Question: 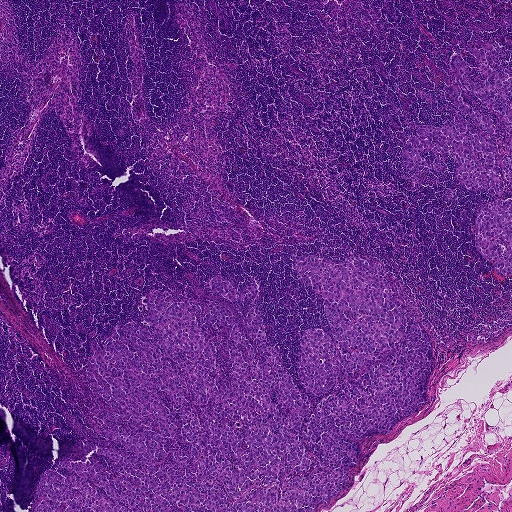
Which magnification is this H&E lymph node field most likely shown at?

Choices:
 (A) about 5×
 (B) about 10×
 (C) about 2.5×
 (D) about 40×
 (E) about 20×

Answer: (C) about 2.5×
H&E-stained section of a sentinel lymph node (breast cancer), from a whole-slide image, viewed at about 2.5×: the field is about 1.9 mm across.
Three metastatic tumour regions, each outlined as a closed clockwise path in crop pixels (x, y), largest first: region 1: (290, 255), (363, 255), (431, 339), (430, 402), (391, 433), (353, 439), (350, 484), (314, 511), (36, 511), (44, 471), (76, 474), (56, 462), (87, 441), (136, 455), (95, 428), (89, 407), (109, 407), (84, 372), (132, 320), (151, 335), (153, 293), (198, 303), (197, 324), (210, 303), (228, 308), (254, 347), (249, 299), (210, 285), (252, 275), (267, 346), (308, 396), (316, 396), (298, 376), (302, 332), (332, 339); region 2: (472, 48), (493, 55), (500, 64), (488, 64), (490, 67), (509, 76), (511, 191), (503, 190), (497, 195), (467, 189), (454, 178), (455, 158), (428, 151), (419, 155), (441, 162), (444, 169), (438, 172), (420, 167), (423, 183), (414, 187), (410, 171), (403, 164), (402, 150), (413, 146), (405, 140), (418, 136), (418, 126), (452, 124), (458, 114), (480, 133), (443, 87), (455, 83), (453, 56), (466, 63), (466, 80), (483, 87), (485, 80); region 3: (511, 199), (511, 276), (509, 276), (496, 273), (494, 264), (482, 256), (476, 248), (474, 235), (472, 232), (476, 214), (480, 206), (496, 200).
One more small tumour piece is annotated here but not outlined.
About 30% of the image area is annotated as tumour.